A 0.93-mm field of an H&E-stained sentinel lymph node from a breast-cancer patient (whole-slide image), shown at about 5×.
Image:
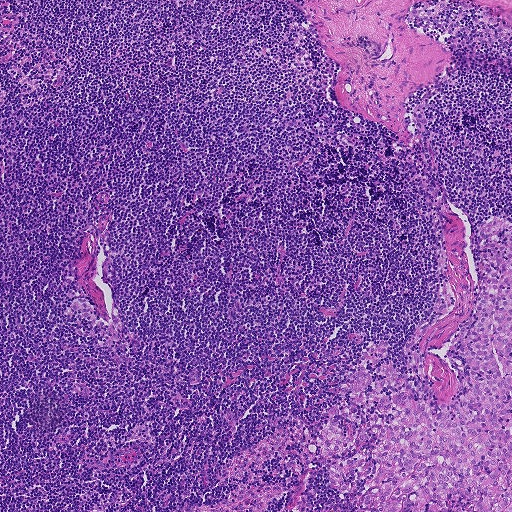
Question:
Which parts of this field are metastatic tumour?
Answer:
Metastatic tumour outline, simplified to 35 points and listed clockwise in crop pixels (x, y): (491, 217), (509, 220), (511, 511), (472, 511), (452, 494), (446, 511), (412, 510), (414, 496), (399, 511), (355, 506), (375, 457), (352, 465), (347, 491), (329, 470), (374, 445), (376, 433), (330, 458), (318, 441), (333, 421), (346, 436), (351, 422), (393, 420), (375, 396), (349, 396), (360, 354), (388, 342), (385, 358), (365, 365), (372, 382), (393, 366), (439, 412), (465, 396), (459, 327), (480, 289), (481, 232).
Tumour covers about 10% of the frame.